H&E-stained section of a sentinel lymph node (breast cancer), from a whole-slide image, viewed at about 5×: the field is about 1 mm across.
Image:
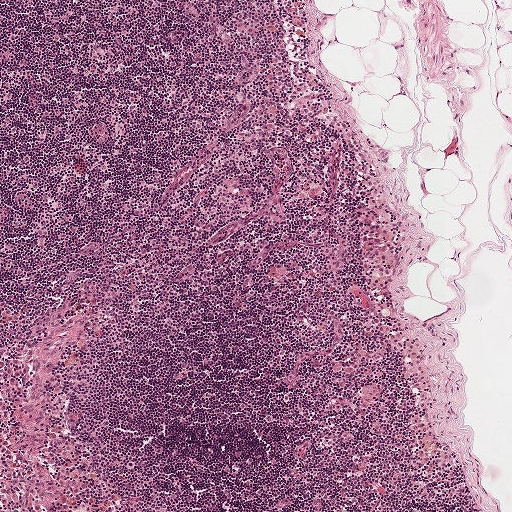
Question:
Is there metastatic carcinoma in this field?
Answer:
Yes.
Tumour region outline (a closed clockwise path, crop pixels): (364, 232), (376, 232), (386, 236), (396, 254), (396, 266), (389, 277), (370, 274), (362, 265), (366, 254), (363, 243).
The annotated tumour makes up under 5% of the crop.